Lymph node section stained with H&E, from a whole-slide image of a breast-cancer sentinel node. Magnification about 10×, about 0.5 mm across the frame.
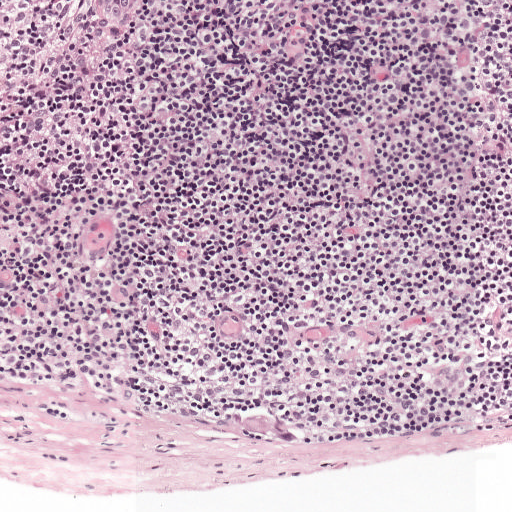
The outlined metastatic tumour's edge, as a closed clockwise path of 12 points: (233, 411), (240, 413), (242, 420), (251, 416), (264, 415), (276, 417), (288, 424), (296, 434), (295, 442), (279, 440), (244, 429), (231, 422).
Under 5% of the image area is annotated as tumour.